Question: 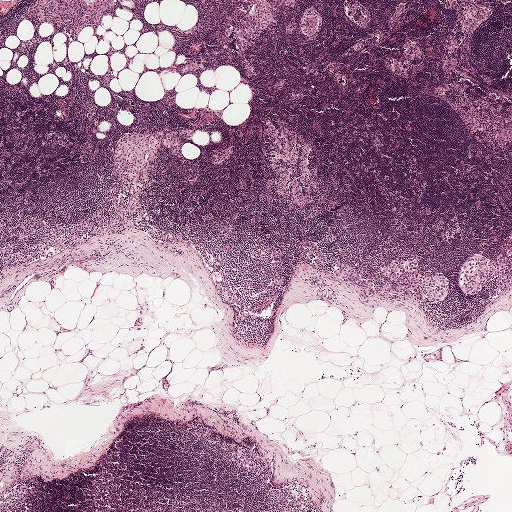
A 2.0-mm field of an H&E-stained sentinel lymph node from a breast-cancer patient (whole-slide image), shown at about 2.5×.
What fraction of the image area is metastatic tumour?

Choices:
 (A) about 5% or less
 (B) about 25% to 45%
 (C) about 50% or more
 (D) none: no tumour is outlined
 (E) about 10% to 20%

Answer: (A) about 5% or less
Under 5% of the field is tumour.
Boundaries of three metastatic tumour regions, simplified and listed clockwise, largest first: region 1: (397, 256), (408, 256), (420, 260), (423, 273), (439, 272), (448, 277), (448, 291), (441, 303), (434, 304), (428, 302), (423, 304), (418, 304), (410, 288), (395, 301), (390, 302), (386, 299), (383, 292), (382, 269); region 2: (511, 233), (511, 287), (506, 290), (497, 290), (498, 282), (495, 276), (483, 289), (474, 295), (467, 295), (460, 292), (458, 279), (467, 256), (477, 252), (490, 259), (498, 257), (505, 248); region 3: (348, 262), (363, 272), (376, 272), (376, 277), (372, 279), (376, 286), (376, 294), (365, 295), (357, 286), (334, 275), (332, 272), (334, 268).
Question: 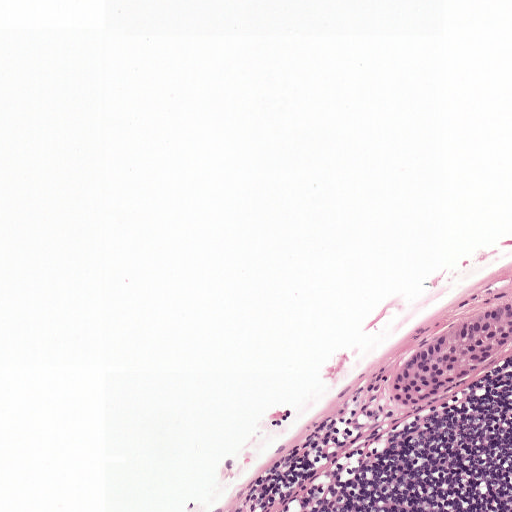
A 0.5-mm field of an H&E-stained sentinel lymph node from a breast-cancer patient (whole-slide image), shown at about 10×.
What fraction of the image area is metastatic tumour?

Choices:
 (A) about 5% or less
 (B) none: no tumour is outlined
 (C) about 10% to 20%
 (D) about 50% or more
 (E) about 25% to 45%

Answer: (A) about 5% or less
About 5% of the field is tumour.
One metastatic tumour region; its boundary, reduced to 10 corners and listed clockwise: (508, 300), (511, 303), (511, 340), (463, 380), (418, 407), (393, 403), (388, 388), (403, 364), (420, 344), (478, 304).
Question: 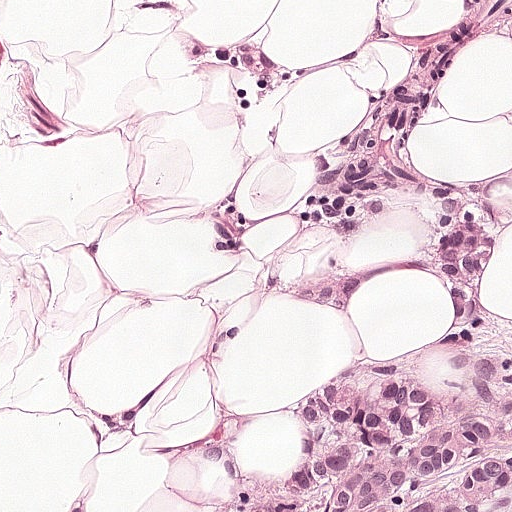
A 0.25-mm field of an H&E-stained sentinel lymph node from a breast-cancer patient (whole-slide image), shown at about 20×.
What fraction of the image area is metastatic tumour?

Choices:
 (A) about 10% to 20%
 (B) about 50% or more
 (C) none: no tumour is outlined
 (D) about 5% or less
 (E) about 25% to 45%

Answer: (E) about 25% to 45%
About 35% of the field is tumour.
Metastatic tumour outline, simplified to 12 points and listed clockwise in crop pixels (x, y): (511, 0), (511, 511), (262, 511), (290, 466), (312, 386), (346, 355), (336, 312), (292, 278), (308, 181), (354, 107), (423, 40), (486, 2).
Question: 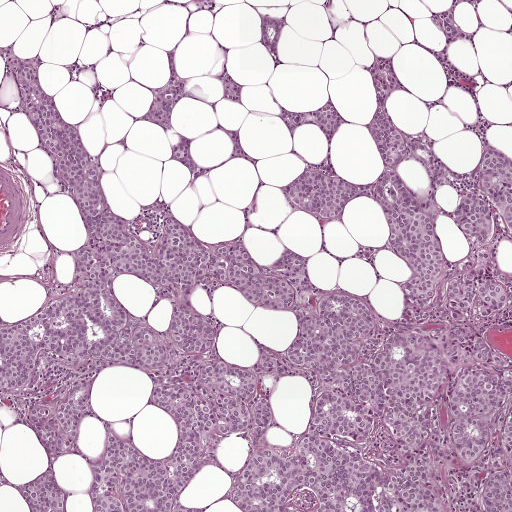
This is a crop of a whole-slide image: an H&E-stained breast-cancer sentinel lymph node section at roughly 5× magnification (the crop spans about 1 mm).
What fraction of the image area is metastatic tumour?

Choices:
 (A) about 50% or more
 (B) none: no tumour is outlined
 (C) about 5% or less
 (D) about 25% to 45%
 (E) about 10% to 20%

Answer: (A) about 50% or more
About 50% of the field is tumour.
Eight metastatic tumour regions, each outlined as a closed clockwise path in crop pixels (x, y), largest first: region 1: (0, 43), (33, 60), (141, 252), (176, 218), (193, 240), (242, 243), (258, 267), (296, 251), (309, 256), (292, 309), (355, 298), (375, 318), (370, 354), (389, 334), (473, 330), (511, 367), (511, 511), (91, 511), (78, 452), (54, 457), (63, 511), (32, 511), (0, 467), (22, 481), (48, 454), (26, 414), (63, 383), (93, 383), (84, 454), (115, 412), (145, 458), (178, 437), (131, 365), (62, 360), (0, 385), (0, 332), (70, 299), (90, 238); region 2: (391, 57), (404, 89), (388, 91), (383, 111), (407, 151), (397, 174), (424, 204), (444, 208), (469, 192), (479, 195), (480, 160), (486, 152), (506, 151), (511, 159), (511, 296), (509, 311), (497, 319), (455, 316), (414, 323), (401, 319), (409, 274), (391, 245), (384, 204), (373, 196), (351, 198), (335, 218), (296, 203), (283, 186), (304, 168), (342, 182), (369, 185), (382, 178), (386, 166), (382, 152), (363, 123), (377, 106), (369, 64); region 3: (172, 56), (186, 87), (180, 102), (173, 107), (169, 115), (171, 123), (189, 140), (192, 168), (172, 156), (180, 142), (166, 126), (151, 122), (131, 122), (144, 117), (149, 108), (154, 98), (149, 88), (156, 89), (164, 85), (169, 78), (167, 62); region 4: (328, 103), (336, 114), (346, 122), (328, 136), (315, 121), (308, 121), (289, 129), (282, 117), (286, 111), (299, 113), (313, 112), (315, 109); region 5: (259, 15), (284, 16), (280, 57), (275, 63), (262, 40); region 6: (226, 72), (241, 86), (239, 102), (224, 98), (225, 89), (216, 75); region 7: (218, 129), (237, 131), (242, 144), (257, 164), (236, 159), (231, 154), (234, 146), (232, 136); region 8: (444, 10), (453, 10), (453, 19), (458, 27), (458, 35), (451, 37), (444, 33), (449, 26), (440, 15).